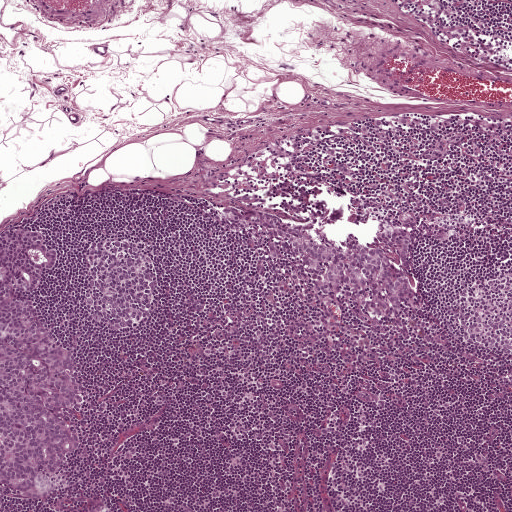
A 1-mm field of an H&E-stained sentinel lymph node from a breast-cancer patient (whole-slide image), shown at about 5×.
Question: Where is the metastatic tumour in this field?
Answer: Two metastatic tumour regions, each outlined as a closed clockwise path in crop pixels (x, y), largest first: region 1: (32, 227), (52, 232), (64, 250), (54, 269), (35, 286), (48, 327), (66, 343), (83, 388), (76, 454), (52, 498), (0, 511), (0, 231); region 2: (228, 203), (292, 221), (314, 222), (335, 209), (411, 209), (419, 217), (412, 264), (418, 315), (380, 319), (340, 295), (328, 299), (292, 281), (287, 264), (266, 254), (254, 239), (226, 230), (220, 211).
About 10% of this field is tumour.